A 0.12-mm field of an H&E-stained sentinel lymph node from a breast-cancer patient (whole-slide image), shown at about 40×.
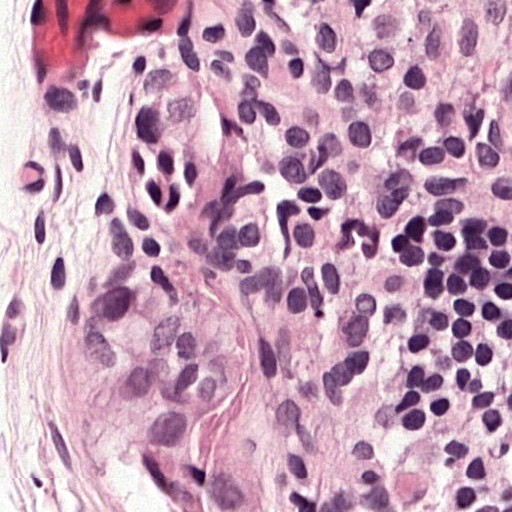
One metastatic tumour region; its boundary, reduced to 12 corners and listed clockwise: (141, 233), (198, 248), (252, 310), (260, 370), (249, 433), (279, 511), (155, 511), (98, 465), (62, 418), (38, 364), (49, 303), (85, 254).
About 20% of this field is tumour.